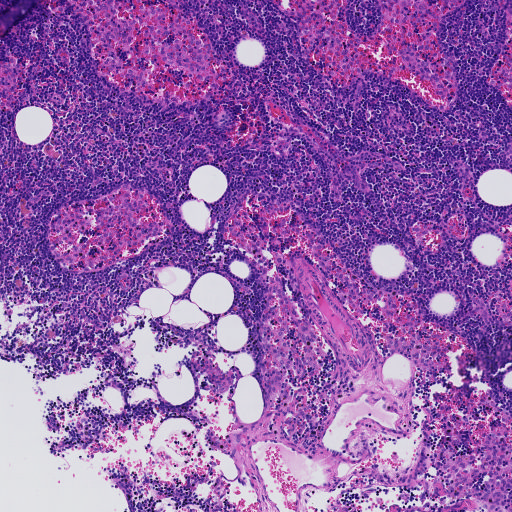
This is a crop of a whole-slide image: an H&E-stained breast-cancer sentinel lymph node section at roughly 5× magnification (the crop spans about 0.93 mm).